A 0.93-mm field of an H&E-stained sentinel lymph node from a breast-cancer patient (whole-slide image), shown at about 5×.
Question: 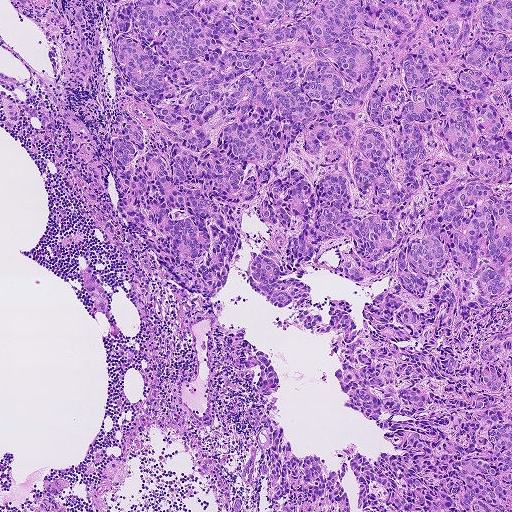
Estimate the proportion of this field that is metastatic tumour.

Choices:
 (A) about 10% to 20%
 (B) about 25% to 45%
 (C) about 5% or less
 (D) about 50% or more
 (E) none: no tumour is outlined

Answer: (D) about 50% or more
About 65% of the field is tumour.
One metastatic tumour region; its boundary, reduced to 20 corners and listed clockwise: (511, 0), (511, 511), (259, 511), (260, 476), (245, 484), (241, 475), (260, 426), (250, 427), (246, 410), (255, 407), (264, 424), (259, 365), (228, 362), (234, 334), (169, 276), (116, 205), (104, 140), (131, 87), (113, 63), (106, 4).